Image:
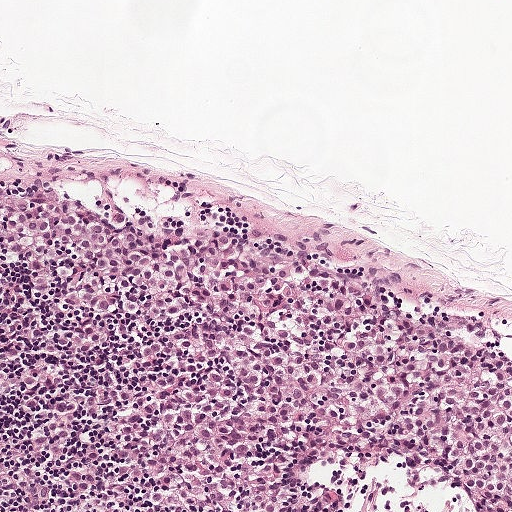
Lymph node section stained with H&E, from a whole-slide image of a breast-cancer sentinel node. Magnification about 10×, about 0.5 mm across the frame.
Question:
Where is the metastatic tumour in this field? Give each region's outline as (x, y) pixel points.
Answer:
One metastatic tumour region; its boundary, reduced to 7 corners and listed clockwise: (0, 191), (86, 191), (190, 209), (382, 303), (511, 337), (511, 511), (4, 511).
The annotated tumour makes up about 50% of the crop.